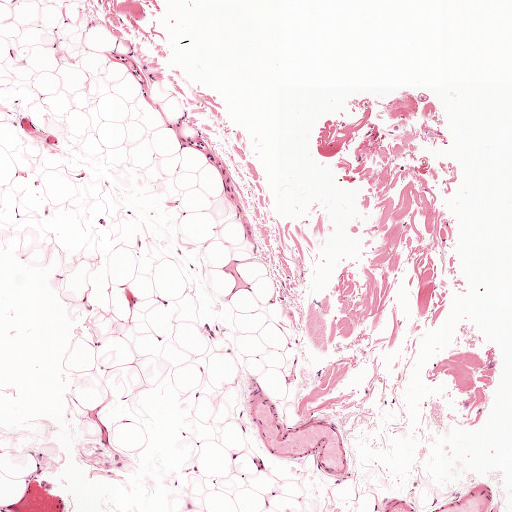
H&E-stained section of a sentinel lymph node (breast cancer), from a whole-slide image, viewed at about 5×: the field is about 1 mm across.
Tumour region outline (a closed clockwise path, crop pixels): (393, 124), (396, 124), (405, 124), (405, 126), (404, 131), (400, 131), (394, 131), (391, 130), (385, 130), (387, 127).
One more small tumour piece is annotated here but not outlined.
Under 5% of the image area is annotated as tumour.